Question: 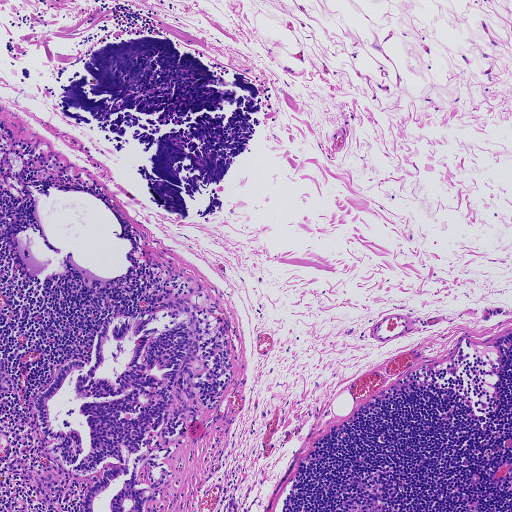
H&E-stained section of a sentinel lymph node (breast cancer), from a whole-slide image, viewed at about 5×: the field is about 0.93 mm across.
Estimate the proportion of this field that is metastatic tumour.

Choices:
 (A) none: no tumour is outlined
 (B) about 25% to 45%
 (C) about 10% to 20%
 (D) about 50% or more
 (E) about 5% or less

Answer: (C) about 10% to 20%
Four metastatic tumour regions, each outlined as a closed clockwise path in crop pixels (x, y), largest first: region 1: (194, 286), (206, 367), (201, 413), (161, 461), (173, 475), (160, 499), (145, 503), (146, 511), (84, 511), (89, 488), (120, 463), (108, 458), (76, 475), (49, 452), (34, 403), (63, 365), (89, 366), (110, 316), (144, 313); region 2: (50, 468), (60, 479), (63, 486), (63, 493), (58, 499), (52, 502), (45, 500), (40, 494), (36, 484), (44, 472); region 3: (14, 456), (22, 458), (28, 463), (25, 470), (33, 472), (34, 479), (27, 482), (21, 477), (24, 471), (17, 472), (9, 470), (9, 462); region 4: (0, 354), (5, 360), (4, 368), (13, 380), (15, 388), (9, 392), (0, 391).
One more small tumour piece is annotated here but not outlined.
About 10% of the field is tumour.